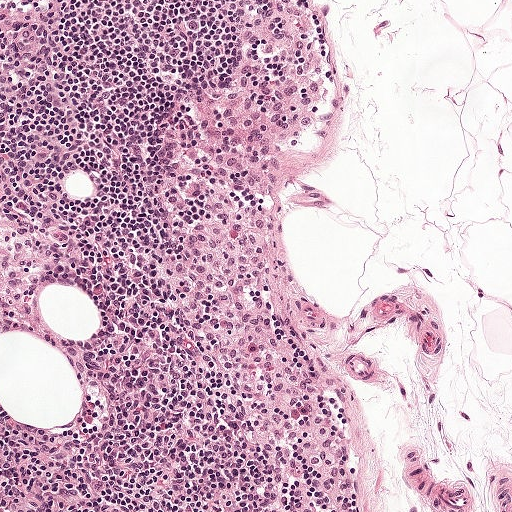
A 0.5-mm field of an H&E-stained sentinel lymph node from a breast-cancer patient (whole-slide image), shown at about 10×.
Question: Is there metastatic carcinoma in this field?
Answer: No. No metastatic tumour is outlined in this field.